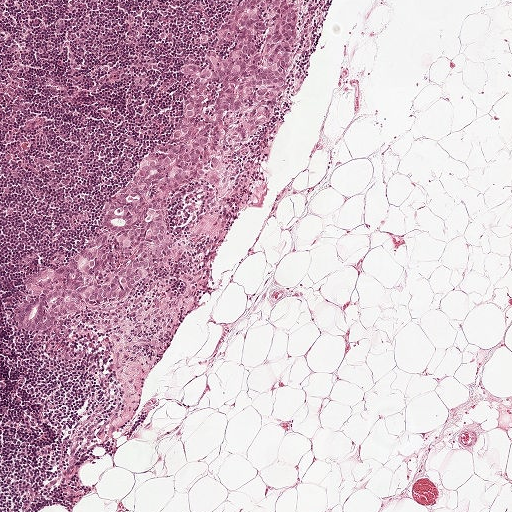
This is a crop of a whole-slide image: an H&E-stained breast-cancer sentinel lymph node section at roughly 5× magnification (the crop spans about 1 mm).
Metastatic tumour outline, simplified to 23 points and listed clockwise in crop pixels (x, y): (247, 0), (302, 2), (295, 86), (280, 122), (238, 149), (237, 176), (225, 192), (208, 198), (198, 182), (173, 197), (169, 222), (177, 249), (131, 307), (48, 333), (17, 333), (8, 321), (32, 277), (89, 242), (125, 187), (163, 152), (182, 109), (186, 66), (210, 57).
The annotated tumour makes up about 10% of the crop.